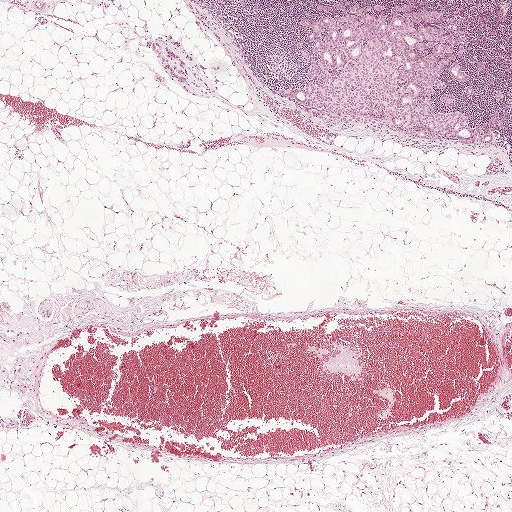
H&E-stained section of a sentinel lymph node (breast cancer), from a whole-slide image, viewed at about 2.5×: the field is about 2.0 mm across.
Two metastatic tumour regions, each outlined as a closed clockwise path in crop pixels (x, y), largest first: region 1: (410, 4), (440, 12), (466, 51), (459, 64), (469, 82), (450, 78), (447, 64), (433, 110), (461, 111), (475, 127), (495, 108), (501, 122), (492, 144), (432, 141), (366, 123), (327, 125), (281, 92), (307, 88), (297, 46), (310, 44), (299, 23), (317, 20), (317, 5); region 2: (447, 93), (452, 94), (452, 95), (454, 97), (455, 105), (454, 107), (450, 107), (447, 106), (442, 103), (440, 101), (440, 99), (441, 95).
The annotated tumour makes up about 5% of the crop.